Question: 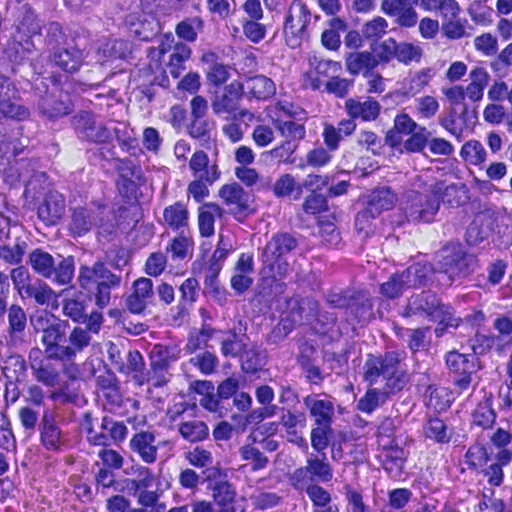
About what magnification does this crop show?

Choices:
 (A) about 10×
 (B) about 2.5×
 (C) about 40×
 (D) about 20×
 (E) about 5×

Answer: (C) about 40×
H&E-stained section of a sentinel lymph node (breast cancer), from a whole-slide image, viewed at about 40×: the field is about 0.12 mm across.
Two metastatic tumour regions, each outlined as a closed clockwise path in crop pixels (x, y), largest first: region 1: (412, 161), (480, 173), (511, 189), (509, 254), (385, 318), (324, 339), (282, 338), (234, 301), (243, 241), (289, 201), (351, 174); region 2: (0, 0), (196, 0), (115, 58), (63, 69), (111, 103), (145, 141), (168, 186), (151, 234), (101, 251), (12, 207), (0, 187).
About 25% of this field is tumour.